Image:
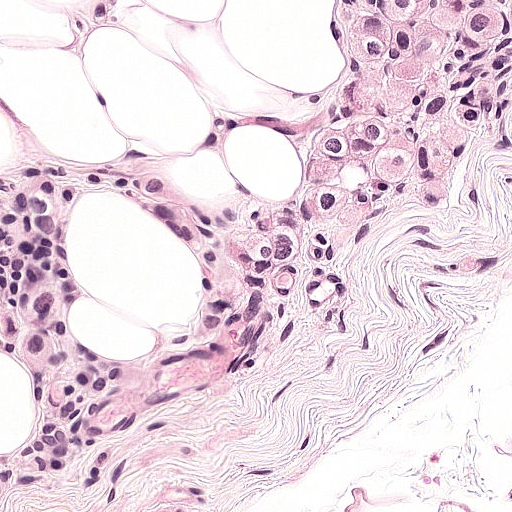
H&E-stained section of a sentinel lymph node (breast cancer), from a whole-slide image, viewed at about 20×: the field is about 0.25 mm across.
Question:
Where is the metastatic tumour in this field?
Answer:
The outlined metastatic tumour's edge, as a closed clockwise path of 20 points: (511, 0), (511, 130), (464, 184), (370, 249), (262, 378), (115, 456), (39, 511), (0, 511), (0, 438), (44, 411), (46, 390), (0, 357), (0, 149), (110, 142), (194, 186), (252, 186), (288, 156), (288, 134), (336, 49), (323, 2).
About 50% of the image area is annotated as tumour.